Question: 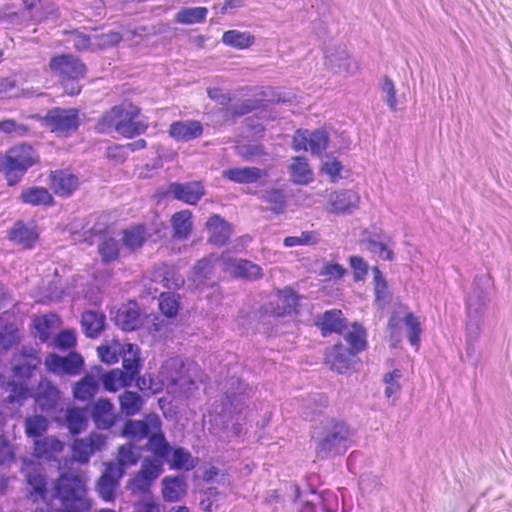
Which magnification is this H&E lymph node field most likely shown at?

Choices:
 (A) about 5×
 (B) about 40×
 (C) about 20×
 (D) about 2.5×
 (E) about 10×

Answer: (B) about 40×
H&E-stained section of a sentinel lymph node (breast cancer), from a whole-slide image, viewed at about 40×: the field is about 0.12 mm across.
Metastatic tumour outline, simplified to 12 points and listed clockwise in crop pixels (x, y): (173, 333), (221, 356), (266, 386), (278, 408), (278, 433), (266, 456), (244, 470), (196, 456), (177, 440), (163, 417), (152, 367), (154, 342).
About 5% of the image area is annotated as tumour.